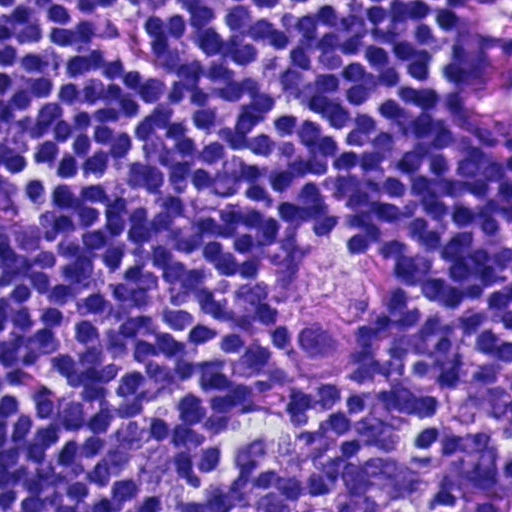
Lymph node section stained with H&E, from a whole-slide image of a breast-cancer sentinel node. Magnification about 40×, about 0.12 mm across the frame.
This field holds annotated metastatic tumour.
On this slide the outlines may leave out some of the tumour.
The outlined metastatic tumour's edge, as a closed clockwise path of 6 points: (348, 240), (383, 284), (378, 341), (334, 378), (288, 348), (297, 263).
About 5% of the image area is annotated as tumour.